Image:
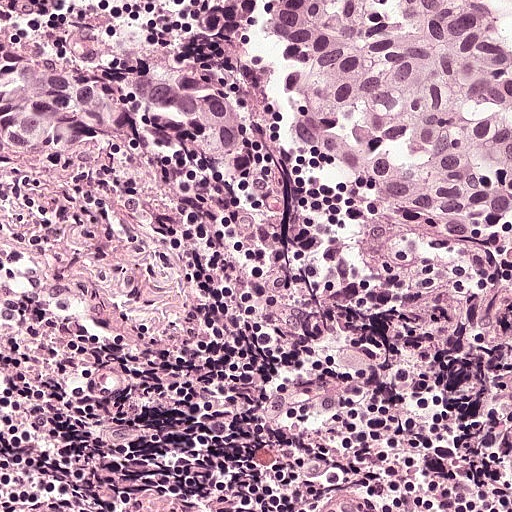
Lymph node section stained with H&E, from a whole-slide image of a breast-cancer sentinel node. Magnification about 20×, about 0.25 mm across the frame.
Question:
Which parts of this field are metastatic tumour?
Answer:
Three metastatic tumour regions, each outlined as a closed clockwise path in crop pixels (x, y), largest first: region 1: (511, 0), (511, 224), (494, 232), (394, 217), (308, 137), (284, 90), (284, 26), (235, 48), (148, 1); region 2: (32, 49), (59, 49), (102, 70), (210, 76), (246, 100), (249, 121), (240, 154), (226, 166), (215, 166), (146, 130), (76, 134), (57, 143), (4, 140), (0, 88), (23, 74); region 3: (34, 0), (79, 0), (72, 2), (70, 6), (62, 8), (52, 8), (48, 8), (48, 6), (40, 4).
The annotated tumour makes up about 25% of the crop.

Image:
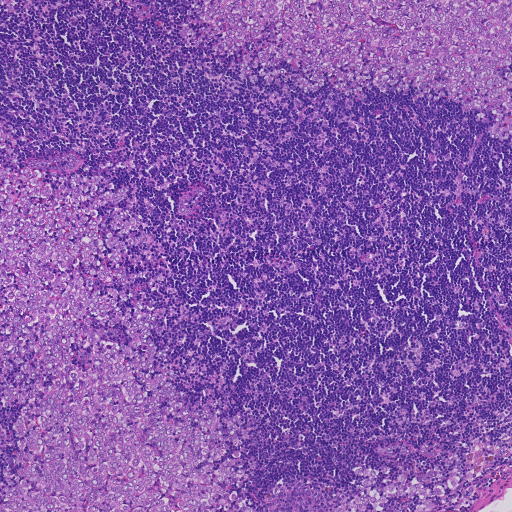
This is a crop of a whole-slide image: an H&E-stained breast-cancer sentinel lymph node section at roughly 5× magnification (the crop spans about 0.93 mm).
Question:
Which parts of this field are metastatic tumour?
Answer:
Boundaries of three metastatic tumour regions, simplified and listed clockwise, largest first: region 1: (0, 118), (17, 132), (7, 145), (25, 166), (128, 187), (97, 209), (133, 214), (147, 231), (128, 269), (155, 286), (134, 285), (129, 297), (158, 315), (152, 336), (171, 354), (175, 387), (224, 426), (245, 421), (241, 446), (214, 470), (243, 456), (240, 497), (254, 510), (0, 511); region 2: (511, 0), (511, 135), (493, 139), (493, 114), (480, 120), (478, 110), (420, 99), (410, 86), (340, 92), (328, 108), (326, 73), (309, 94), (288, 76), (246, 82), (230, 67), (272, 38), (274, 27), (225, 55), (209, 36), (190, 46), (178, 29), (192, 2); region 3: (382, 464), (390, 467), (391, 470), (390, 474), (379, 473), (375, 487), (389, 484), (394, 479), (396, 472), (403, 471), (411, 483), (418, 482), (423, 486), (438, 486), (450, 478), (447, 472), (454, 470), (459, 475), (459, 482), (436, 497), (429, 511), (328, 511), (361, 493), (363, 486), (361, 479), (368, 477), (354, 473), (354, 466), (360, 465), (377, 469).
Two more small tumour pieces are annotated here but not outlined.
Tumour covers about 35% of the frame.

Image:
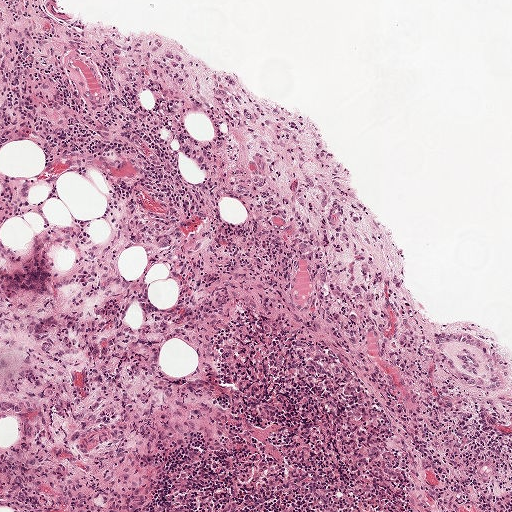
This is a crop of a whole-slide image: an H&E-stained breast-cancer sentinel lymph node section at roughly 5× magnification (the crop spans about 1 mm).
Question:
Which parts of this field are metastatic tumour?
Answer:
Two metastatic tumour regions, each outlined as a closed clockwise path in crop pixels (x, y), largest first: region 1: (0, 58), (2, 111), (22, 149), (60, 178), (122, 203), (182, 265), (191, 299), (188, 340), (162, 384), (155, 435), (66, 455), (1, 436); region 2: (179, 50), (188, 51), (267, 114), (338, 157), (386, 220), (417, 303), (434, 328), (452, 343), (511, 363), (511, 431), (460, 418), (403, 371), (361, 316), (309, 210), (200, 123), (182, 92).
The annotated tumour makes up about 30% of the crop.

Image:
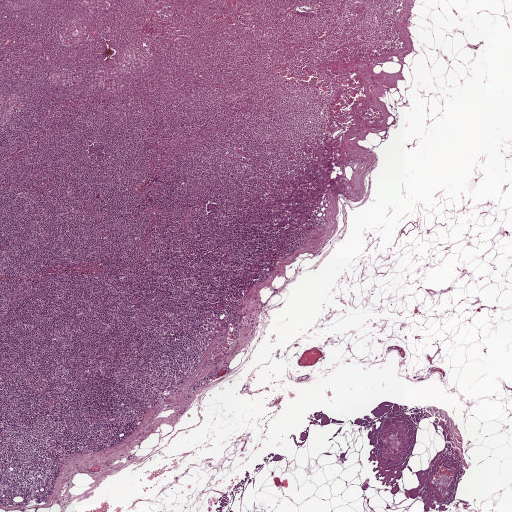
Lymph node section stained with H&E, from a whole-slide image of a breast-cancer sentinel node. Magnification about 2.5×, about 2.0 mm across the frame.
Question:
Which parts of this field are metastatic tumour?
Answer:
The outlined metastatic tumour's edge, as a closed clockwise path of 23 points: (323, 135), (340, 137), (340, 161), (341, 167), (334, 167), (320, 205), (320, 219), (316, 218), (300, 233), (302, 239), (299, 247), (295, 246), (293, 233), (286, 236), (279, 232), (266, 232), (259, 209), (278, 179), (289, 173), (302, 172), (310, 158), (310, 150), (321, 143).
The annotated tumour makes up under 5% of the crop.